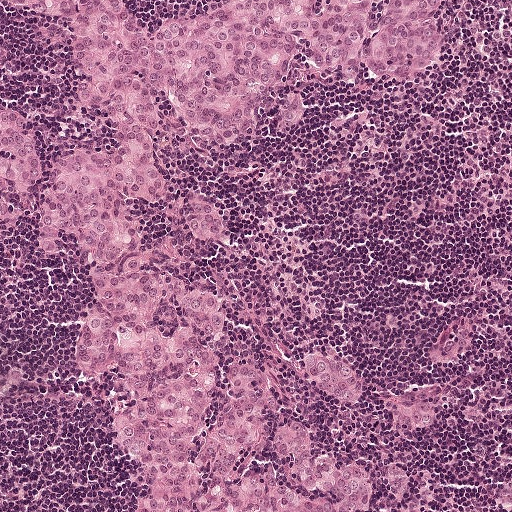
Lymph node section stained with H&E, from a whole-slide image of a breast-cancer sentinel node. Magnification about 10×, about 0.5 mm across the frame.
Boundaries of three metastatic tumour regions, simplified and listed clockwise, largest first: region 1: (2, 0), (121, 0), (146, 30), (199, 0), (450, 0), (424, 73), (306, 68), (299, 126), (189, 160), (226, 237), (130, 228), (228, 304), (221, 356), (359, 467), (368, 511), (137, 511), (70, 354), (80, 254), (30, 220), (0, 246), (0, 105), (50, 179), (120, 152); region 2: (307, 352), (332, 357), (348, 366), (351, 373), (358, 377), (360, 390), (359, 400), (349, 407), (334, 407), (320, 400), (313, 391), (297, 380), (298, 371); region 3: (0, 369), (6, 376), (8, 383), (7, 395), (0, 398).
About 40% of the image area is annotated as tumour.